Image:
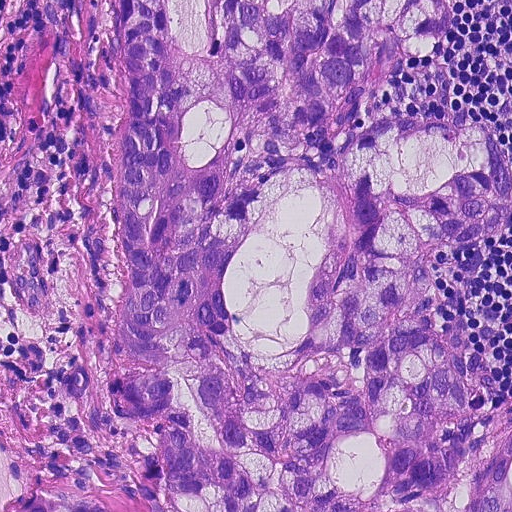
This is a crop of a whole-slide image: an H&E-stained breast-cancer sentinel lymph node section at roughly 20× magnification (the crop spans about 0.23 mm).
Question:
Does this lymph node field contain metastatic tumour?
Answer:
Yes.
Two metastatic tumour regions, each outlined as a closed clockwise path in crop pixels (x, y), largest first: region 1: (126, 0), (511, 0), (511, 511), (151, 511), (148, 458), (165, 414), (133, 420), (104, 405), (100, 372), (128, 280), (116, 218), (131, 82), (118, 52); region 2: (25, 490), (56, 498), (88, 500), (108, 511), (0, 511), (0, 508).
Tumour covers about 75% of the frame.